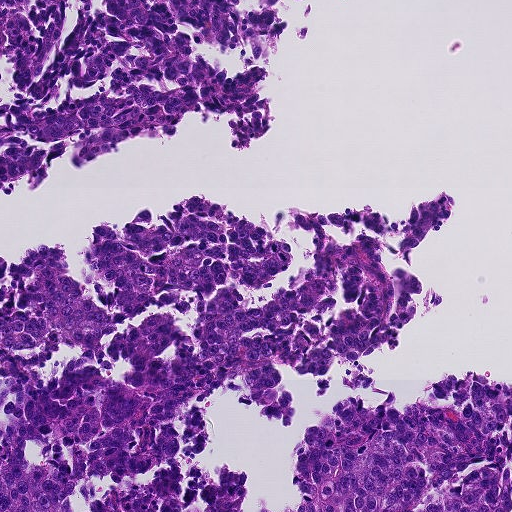
H&E-stained section of a sentinel lymph node (breast cancer), from a whole-slide image, viewed at about 10×: the field is about 0.46 mm across.
Outlines of three tumour regions, largest first (closed clockwise paths, crop pixels): region 1: (452, 192), (447, 221), (411, 254), (382, 238), (385, 268), (424, 288), (399, 342), (316, 380), (275, 366), (290, 423), (260, 417), (239, 377), (202, 402), (194, 456), (212, 484), (218, 470), (248, 475), (243, 511), (0, 511), (0, 257), (64, 244), (83, 285), (93, 224), (120, 236), (140, 214), (159, 223), (210, 200), (291, 245), (261, 291), (234, 284), (261, 306), (310, 269), (312, 238), (288, 218), (299, 208), (401, 220); region 2: (37, 0), (279, 0), (280, 37), (259, 60), (250, 48), (191, 49), (231, 74), (260, 68), (273, 114), (258, 140), (230, 150), (234, 120), (221, 110), (190, 114), (168, 134), (123, 141), (84, 164), (70, 163), (68, 148), (34, 192), (24, 178), (4, 197), (7, 10); region 3: (470, 369), (511, 382), (511, 511), (274, 511), (302, 502), (290, 460), (338, 399), (384, 396), (396, 404), (426, 399), (441, 404), (431, 392), (440, 379).
The annotated tumour makes up about 60% of the crop.